Image:
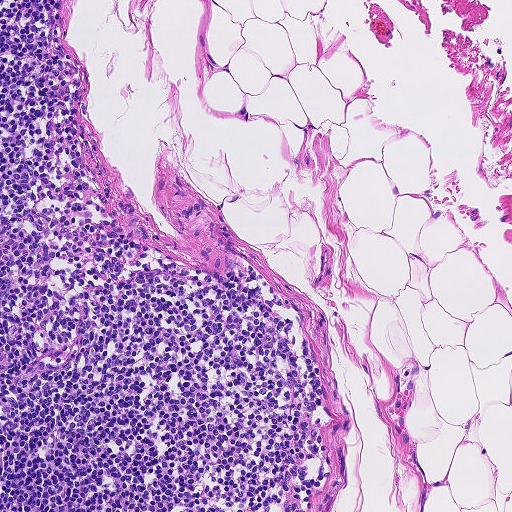
H&E-stained section of a sentinel lymph node (breast cancer), from a whole-slide image, viewed at about 10×: the field is about 0.46 mm across.
Question:
Is there metastatic carcinoma in this field?
Answer:
No: no metastatic tumour is outlined anywhere in this field.